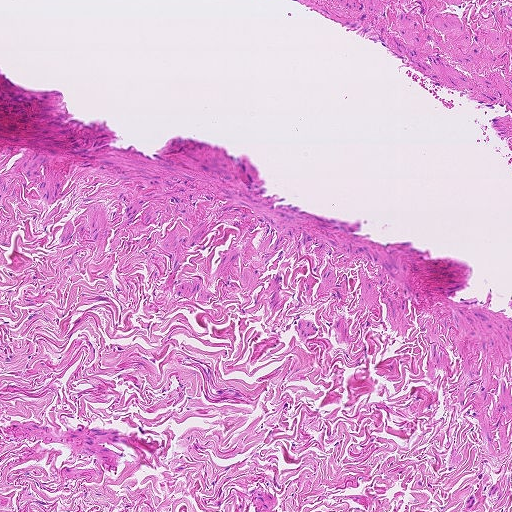
Lymph node section stained with H&E, from a whole-slide image of a breast-cancer sentinel node. Magnification about 5×, about 0.93 mm across the frame.